Question: 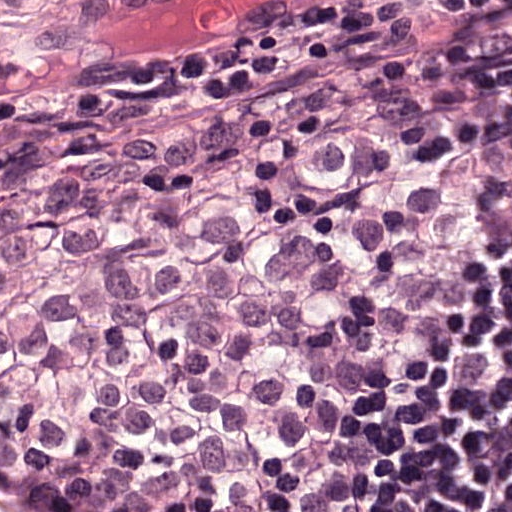
Which magnification is this H&E lymph node field most likely shown at?

Choices:
 (A) about 2.5×
 (B) about 5×
 (C) about 10×
 (D) about 20×
 (E) about 40×

Answer: (E) about 40×
H&E-stained section of a sentinel lymph node (breast cancer), from a whole-slide image, viewed at about 40×: the field is about 0.12 mm across.
This field holds annotated metastatic tumour.
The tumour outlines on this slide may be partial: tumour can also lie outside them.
Metastatic tumour outline, simplified to 11 points and listed clockwise in crop pixels (x, y): (345, 182), (409, 182), (480, 227), (503, 265), (502, 294), (471, 317), (404, 436), (285, 511), (94, 511), (0, 470), (0, 270).
The annotated tumour makes up about 50% of the crop.